H&E-stained section of a sentinel lymph node (breast cancer), from a whole-slide image, viewed at about 10×: the field is about 0.5 mm across.
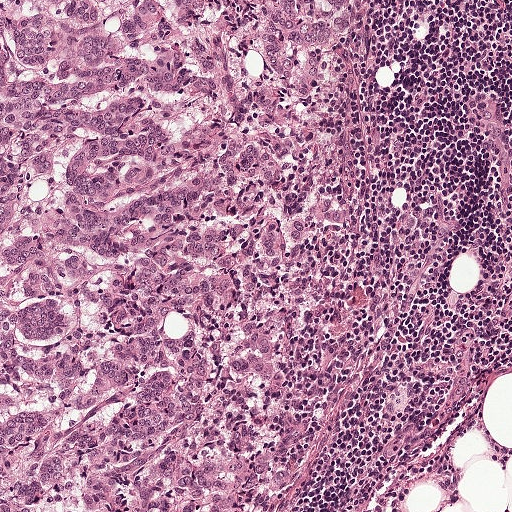
Question: Show where the tumour is in this image.
Answer: One metastatic tumour region; its boundary, reduced to 5 corners and listed clockwise: (0, 0), (395, 0), (405, 290), (354, 508), (0, 511).
The annotated tumour makes up about 75% of the crop.